This is a crop of a whole-slide image: an H&E-stained breast-cancer sentinel lymph node section at roughly 20× magnification (the crop spans about 0.25 mm).
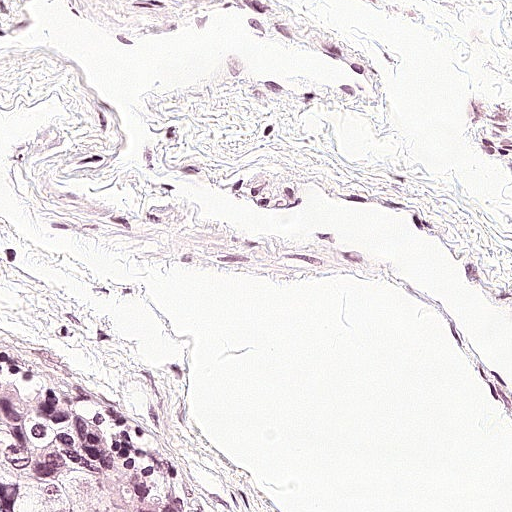
Question: Show where the tumour is in this image.
Answer: One metastatic tumour region; its boundary, reduced to 6 corners and listed clockwise: (0, 382), (104, 422), (134, 458), (179, 488), (193, 511), (0, 511).
About 5% of the image area is annotated as tumour.